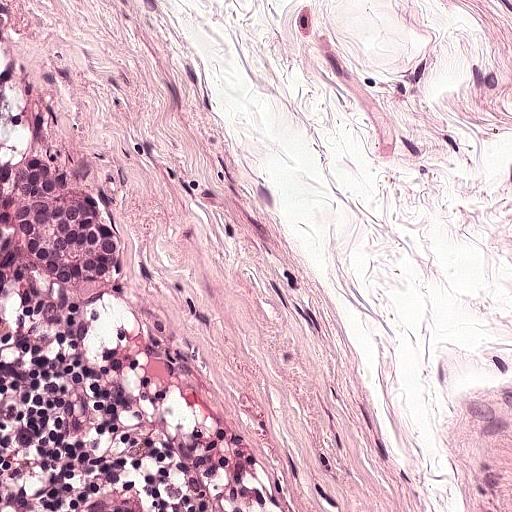
A 0.25-mm field of an H&E-stained sentinel lymph node from a breast-cancer patient (whole-slide image), shown at about 20×.
The outlined metastatic tumour's edge, as a closed clockwise path of 13 points: (22, 163), (50, 163), (92, 190), (103, 218), (118, 244), (118, 257), (112, 276), (98, 285), (70, 285), (38, 274), (28, 263), (10, 217), (14, 173).
Tumour covers about 5% of the frame.